A 0.23-mm field of an H&E-stained sentinel lymph node from a breast-cancer patient (whole-slide image), shown at about 20×.
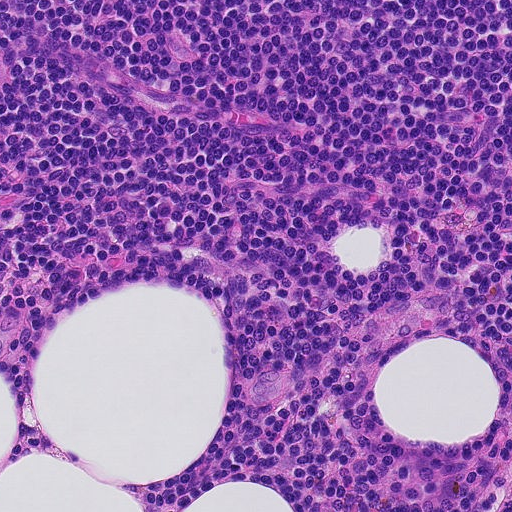
Question: Is there metastatic carcinoma in this field?
Answer: No: no metastatic tumour is outlined anywhere in this field.